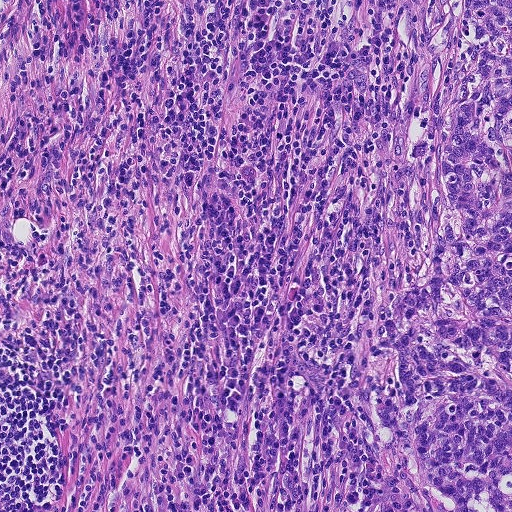
H&E-stained section of a sentinel lymph node (breast cancer), from a whole-slide image, viewed at about 10×: the field is about 0.46 mm across.
The outlined metastatic tumour's edge, as a closed clockwise path of 7 points: (425, 0), (511, 0), (511, 511), (419, 511), (363, 424), (349, 348), (391, 224).
Tumour covers about 25% of the frame.